Question: 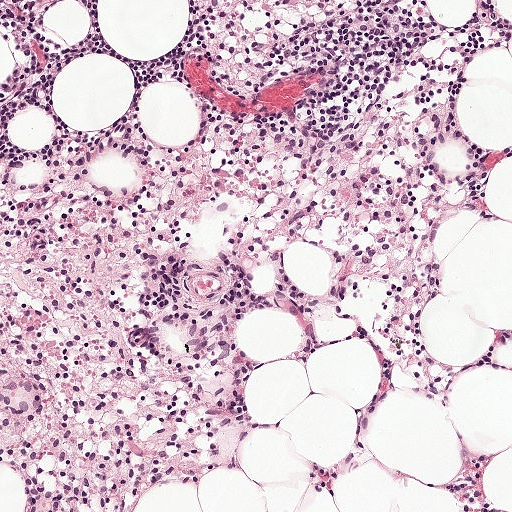
Which magnification is this H&E lymph node field most likely shown at?

Choices:
 (A) about 20×
 (B) about 5×
 (C) about 10×
 (D) about 2.5×
 (E) about 40×

Answer: (C) about 10×
H&E-stained section of a sentinel lymph node (breast cancer), from a whole-slide image, viewed at about 10×: the field is about 0.5 mm across.